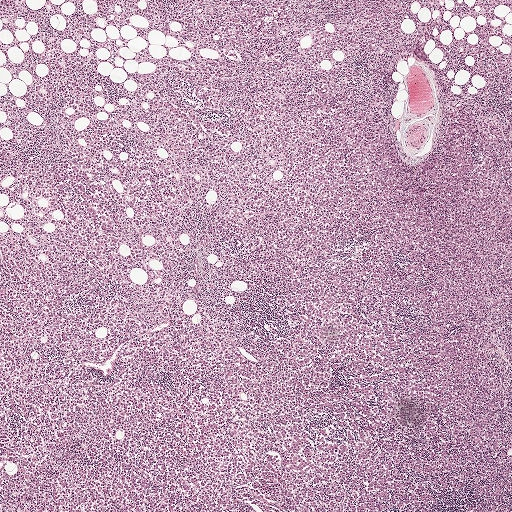
This is a crop of a whole-slide image: an H&E-stained breast-cancer sentinel lymph node section at roughly 2.5× magnification (the crop spans about 2.0 mm).
Metastatic tumour is annotated in this field.
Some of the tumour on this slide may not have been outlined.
Outlines of six tumour regions, largest first (closed clockwise paths, crop pixels): region 1: (332, 85), (382, 128), (380, 166), (365, 186), (350, 235), (332, 252), (281, 259), (225, 243), (203, 226), (178, 186), (156, 133), (156, 100), (167, 97), (218, 122); region 2: (81, 158), (104, 175), (144, 169), (156, 174), (177, 208), (176, 256), (168, 276), (177, 299), (165, 321), (122, 339), (102, 356), (26, 364), (0, 336), (0, 254), (28, 238), (71, 230), (72, 220), (46, 189), (56, 167); region 3: (418, 185), (451, 192), (476, 229), (498, 356), (487, 382), (446, 394), (412, 393), (386, 380), (364, 308), (366, 211), (386, 190); region 4: (197, 327), (237, 348), (242, 377), (235, 391), (265, 443), (256, 470), (216, 511), (161, 511), (142, 500), (116, 462), (124, 432), (119, 400), (131, 389), (168, 380), (156, 352), (163, 338); region 5: (308, 420), (346, 422), (402, 449), (410, 465), (416, 511), (283, 511), (278, 487), (283, 449), (295, 427); region 6: (336, 0), (293, 16), (257, 36), (245, 40), (221, 41), (211, 47), (192, 43), (184, 28), (178, 23), (153, 20), (148, 1).
The annotated tumour makes up about 45% of the crop.